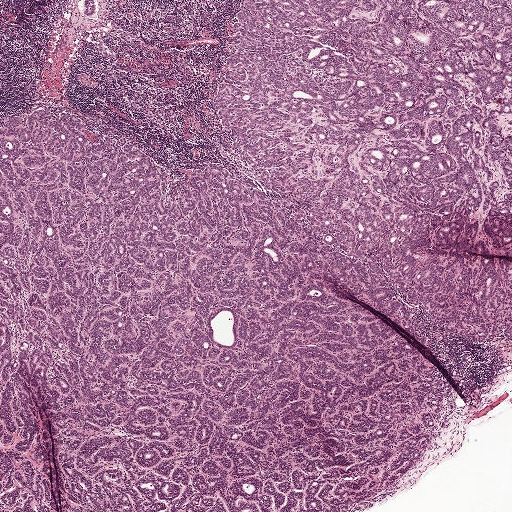
Lymph node section stained with H&E, from a whole-slide image of a breast-cancer sentinel node. Magnification about 2.5×, about 2.0 mm across the frame.
Boundaries of two metastatic tumour regions, simplified and listed clockwise, largest first: region 1: (240, 0), (511, 0), (511, 227), (418, 243), (511, 260), (506, 372), (464, 394), (408, 330), (328, 280), (336, 291), (390, 325), (456, 393), (379, 495), (69, 511), (29, 382), (56, 511), (0, 511), (0, 121), (75, 113), (163, 204), (207, 164), (281, 196), (213, 103); region 2: (83, 0), (96, 0), (96, 7), (95, 14), (92, 16), (88, 16), (82, 14), (81, 10).
About 80% of the image area is annotated as tumour.